Image:
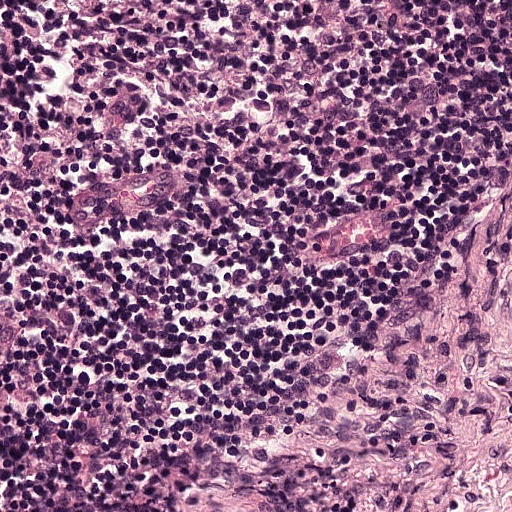
Lymph node section stained with H&E, from a whole-slide image of a breast-cancer sentinel node. Magnification about 20×, about 0.25 mm across the frame.
Question:
Is any metastatic breast cancer visible in this crop?
Answer:
No: no metastatic tumour is outlined anywhere in this field.